H&E-stained section of a sentinel lymph node (breast cancer), from a whole-slide image, viewed at about 2.5×: the field is about 2.0 mm across.
Question: 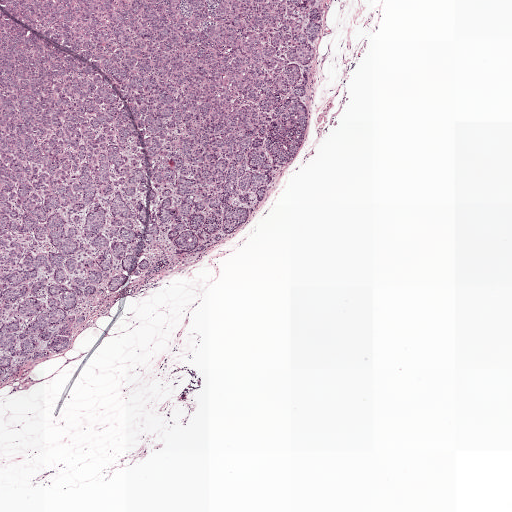
Estimate the proportion of this field that is metastatic tumour.

Choices:
 (A) about 50% or more
 (B) about 5% or less
 (C) none: no tumour is outlined
 (D) about 25% to 45%
 (E) about 10% to 20%

Answer: (D) about 25% to 45%
About 30% of the field is tumour.
Tumour region outline (a closed clockwise path, crop pixels): (0, 0), (316, 0), (306, 132), (262, 202), (236, 199), (247, 219), (188, 257), (167, 234), (158, 251), (147, 243), (142, 260), (162, 270), (126, 271), (98, 307), (79, 301), (70, 346), (24, 356), (15, 381), (1, 380).